Question: 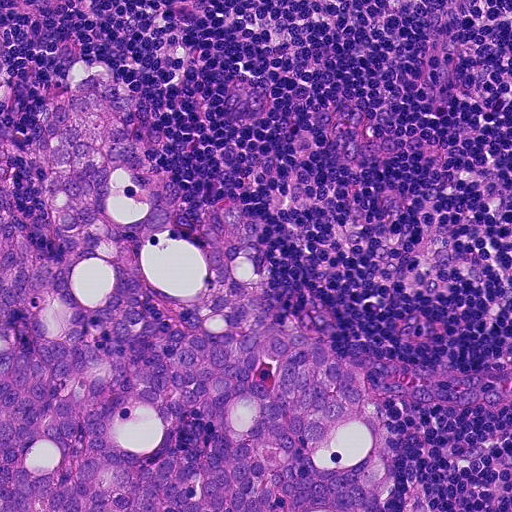
A 0.23-mm field of an H&E-stained sentinel lymph node from a breast-cancer patient (whole-slide image), shown at about 20×.
What fraction of the image area is metastatic tumour?

Choices:
 (A) about 50% or more
 (B) about 5% or less
 (C) none: no tumour is outlined
 (D) about 25% to 45%
 (E) about 10% to 20%

Answer: (A) about 50% or more
About 50% of the field is tumour.
Boundaries of two metastatic tumour regions, simplified and listed clockwise, largest first: region 1: (99, 64), (130, 86), (155, 158), (180, 188), (252, 200), (286, 304), (333, 344), (511, 370), (511, 408), (370, 399), (400, 464), (390, 505), (0, 511), (0, 166), (14, 160), (28, 233), (54, 259), (35, 150), (42, 112), (68, 84); region 2: (0, 42), (8, 49), (16, 86), (0, 121).